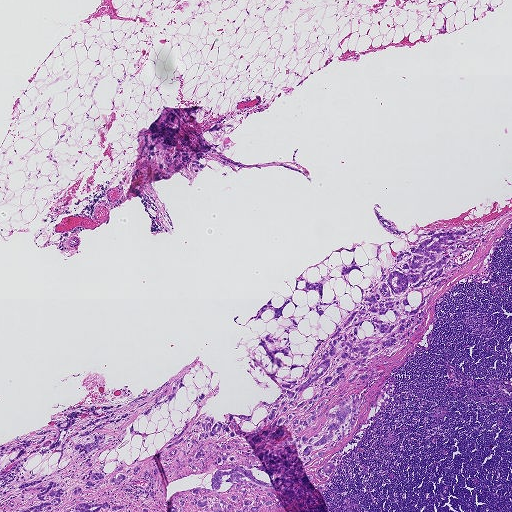
A 1.9-mm field of an H&E-stained sentinel lymph node from a breast-cancer patient (whole-slide image), shown at about 2.5×.
Metastatic tumour is annotated in this field.
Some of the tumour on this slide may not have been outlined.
The outlined metastatic tumour's edge, as a closed clockwise path of 36 points: (378, 203), (410, 241), (503, 217), (335, 453), (323, 505), (0, 511), (0, 445), (169, 378), (104, 473), (178, 434), (197, 394), (200, 416), (249, 415), (280, 395), (251, 357), (270, 372), (255, 348), (291, 322), (233, 317), (291, 295), (283, 318), (305, 315), (275, 357), (306, 364), (338, 308), (296, 281), (330, 268), (343, 317), (361, 292), (331, 250), (355, 245), (364, 289), (375, 243), (384, 270), (406, 244), (373, 204).
About 20% of the image area is annotated as tumour.